A 2.0-mm field of an H&E-stained sentinel lymph node from a breast-cancer patient (whole-slide image), shown at about 2.5×.
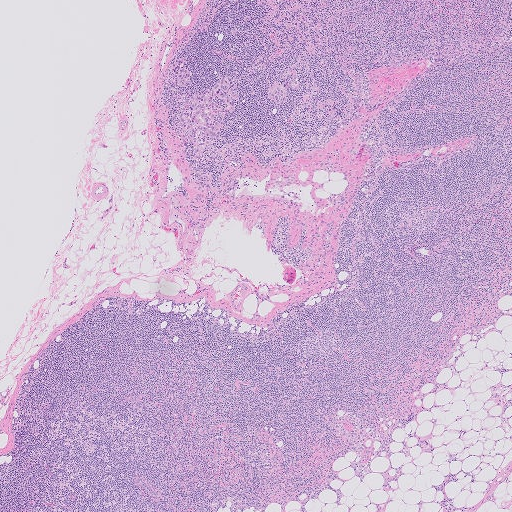
Outlines of four tumour regions, largest first (closed clockwise paths, crop pixels): region 1: (223, 75), (229, 75), (235, 82), (238, 94), (232, 112), (223, 118), (216, 116), (216, 119), (223, 122), (220, 139), (214, 140), (200, 136), (192, 141), (189, 139), (186, 148), (182, 147), (179, 140), (187, 136), (179, 121), (179, 114), (189, 111), (189, 98), (193, 93), (210, 88); region 2: (182, 57), (187, 59), (184, 65), (190, 69), (190, 76), (183, 87), (176, 86), (171, 80), (167, 67), (172, 61); region 3: (282, 81), (286, 91), (284, 104), (277, 105), (273, 100), (267, 97), (266, 94), (272, 84); region 4: (297, 72), (300, 83), (300, 87), (299, 90), (295, 91), (289, 89), (287, 85), (289, 78), (291, 75), (294, 73).
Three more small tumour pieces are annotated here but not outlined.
Under 5% of this field is tumour.